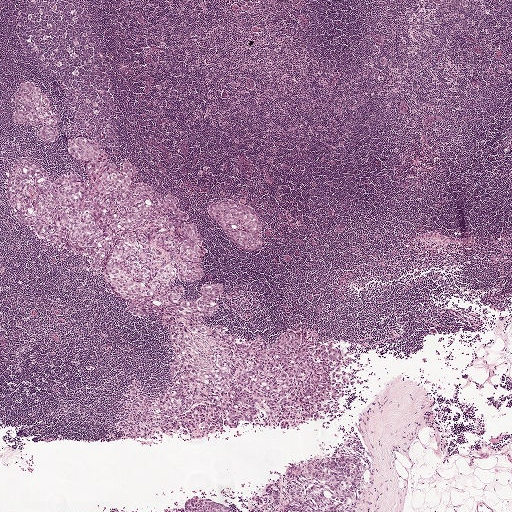
H&E-stained section of a sentinel lymph node (breast cancer), from a whole-slide image, viewed at about 2.5×: the field is about 2.0 mm across.
Five metastatic tumour regions, each outlined as a closed clockwise path in crop pixels (x, y), largest first: region 1: (66, 143), (120, 144), (112, 161), (122, 170), (130, 162), (136, 183), (178, 198), (205, 242), (203, 280), (180, 282), (192, 302), (208, 285), (223, 286), (221, 314), (203, 324), (244, 344), (272, 344), (289, 330), (323, 335), (360, 361), (360, 384), (325, 424), (246, 423), (198, 440), (183, 432), (124, 437), (125, 389), (163, 395), (172, 335), (131, 318), (89, 262), (17, 224), (7, 185), (19, 161), (50, 182), (72, 172), (89, 184), (88, 165); region 2: (358, 441), (364, 447), (362, 462), (366, 469), (358, 511), (255, 511), (254, 507), (263, 490), (279, 479), (287, 465), (334, 458), (342, 448), (354, 450); region 3: (234, 200), (251, 206), (264, 227), (262, 232), (259, 233), (264, 242), (264, 248), (254, 252), (247, 252), (231, 243), (217, 222), (208, 215), (208, 205), (216, 202); region 4: (34, 83), (41, 90), (46, 108), (58, 116), (60, 137), (56, 144), (45, 143), (38, 138), (38, 133), (44, 128), (41, 122), (36, 126), (29, 125), (26, 127), (18, 126), (14, 123), (13, 112), (19, 108), (15, 101), (16, 95), (22, 85); region 5: (195, 497), (211, 499), (215, 501), (224, 505), (230, 508), (231, 511), (159, 511), (169, 509), (182, 507), (184, 506), (186, 502).
About 20% of this field is tumour.